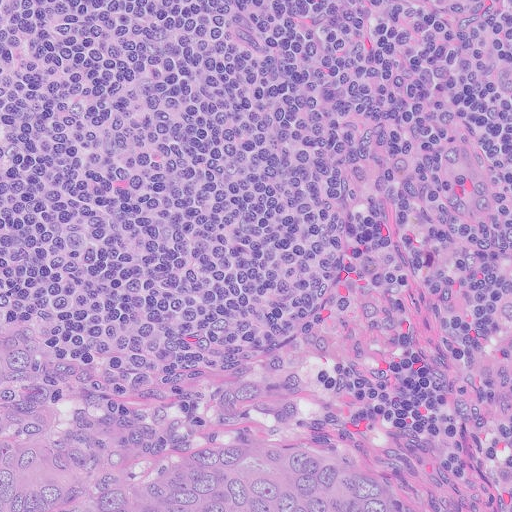
H&E-stained section of a sentinel lymph node (breast cancer), from a whole-slide image, viewed at about 20×: the field is about 0.26 mm across.
Question: Describe where the metastatic carcinoma lies in this crop.
Answer: One metastatic tumour region; its boundary, reduced to 8 corners and listed clockwise: (0, 312), (78, 340), (136, 382), (262, 376), (292, 426), (352, 437), (397, 511), (0, 511).
Tumour covers about 20% of the frame.